H&E-stained section of a sentinel lymph node (breast cancer), from a whole-slide image, viewed at about 2.5×: the field is about 2.0 mm across.
Question: 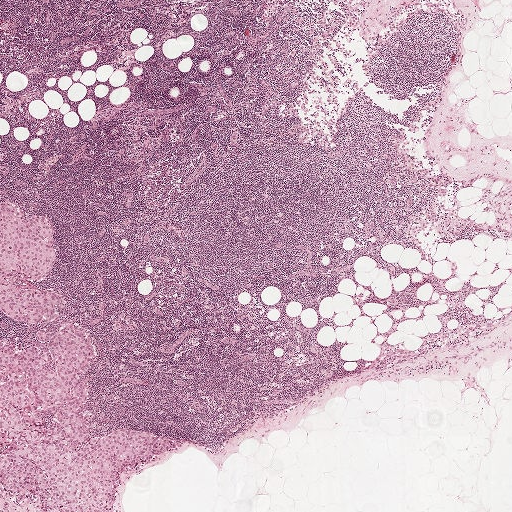
Roughly what share of this field is metastatic tumour?

Choices:
 (A) about 5% or less
 (B) about 10% to 20%
 (C) about 50% or more
 (D) about 25% to 45%
 (E) none: no tumour is outlined

Answer: (B) about 10% to 20%
About 10% of the field is tumour.
Two metastatic tumour regions, each outlined as a closed clockwise path in crop pixels (x, y), largest first: region 1: (69, 321), (88, 331), (94, 352), (94, 363), (80, 375), (90, 384), (86, 439), (127, 426), (177, 443), (122, 467), (114, 511), (38, 511), (39, 498), (8, 499), (0, 485), (0, 452), (10, 438), (0, 444), (0, 338), (45, 351), (44, 363), (51, 368), (47, 344), (36, 330); region 2: (1, 198), (18, 205), (26, 216), (39, 213), (48, 219), (52, 229), (51, 242), (55, 250), (52, 266), (44, 279), (28, 279), (20, 276), (16, 283), (25, 288), (51, 289), (59, 293), (60, 300), (56, 306), (58, 311), (54, 318), (34, 322), (19, 322), (0, 309).